H&E-stained section of a sentinel lymph node (breast cancer), from a whole-slide image, viewed at about 10×: the field is about 0.46 mm across.
Question: 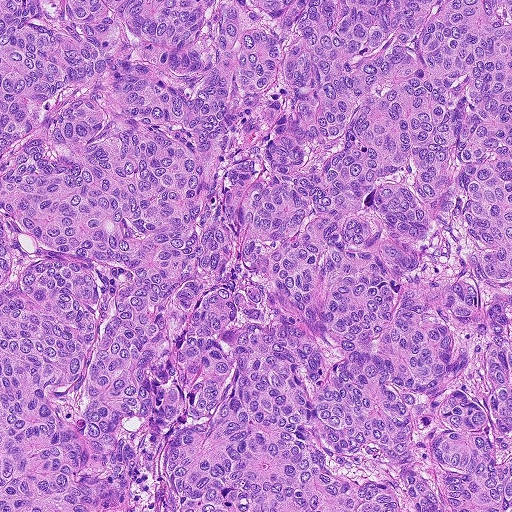
Roughly what share of this field is metastatic tumour?

Choices:
 (A) about 25% to 45%
 (B) none: no tumour is outlined
 (C) about 50% or more
 (D) about 10% to 20%
 (E) about 5% or less

Answer: (C) about 50% or more
Over 95% of the field is tumour.
Metastatic tumour covers the whole field.